This is a crop of a whole-slide image: an H&E-stained breast-cancer sentinel lymph node section at roughly 5× magnification (the crop spans about 0.93 mm).
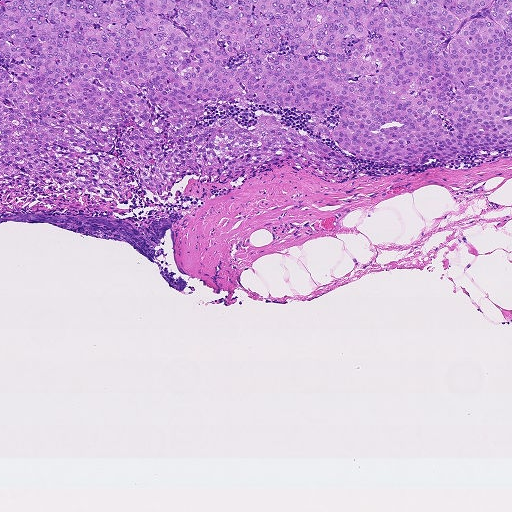
This field holds annotated metastatic tumour.
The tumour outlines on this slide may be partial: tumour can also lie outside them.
Metastatic tumour outline, simplified to 23 points and listed clockwise in crop pixels (x, y): (0, 0), (511, 0), (511, 151), (417, 166), (370, 162), (314, 134), (303, 111), (232, 98), (204, 105), (199, 124), (227, 118), (249, 130), (273, 116), (348, 157), (356, 173), (332, 180), (274, 162), (220, 182), (188, 175), (167, 198), (142, 193), (120, 216), (1, 220).
The annotated tumour makes up about 35% of the crop.